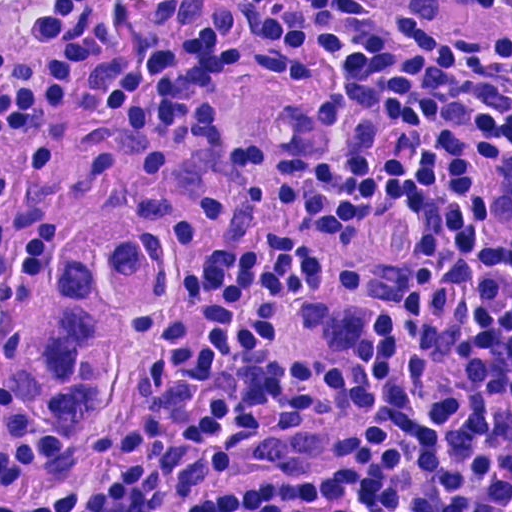
H&E-stained section of a sentinel lymph node (breast cancer), from a whole-slide image, viewed at about 40×: the field is about 0.12 mm across.
One metastatic tumour region; its boundary, reduced to 11 corners and listed clockwise: (111, 211), (171, 231), (179, 293), (129, 328), (120, 390), (86, 442), (24, 435), (0, 397), (0, 365), (24, 325), (54, 244).
Tumour covers about 10% of the frame.